Image:
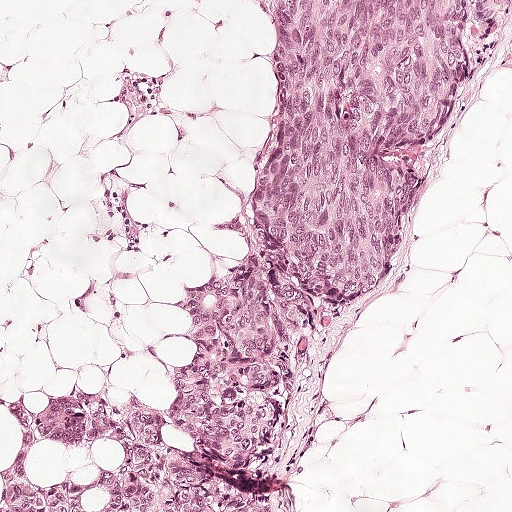
H&E-stained section of a sentinel lymph node (breast cancer), from a whole-slide image, viewed at about 10×: the field is about 0.5 mm across.
Question:
Is there metastatic carcinoma in this field?
Answer:
Yes.
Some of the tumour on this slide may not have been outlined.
Tumour region outline (a closed clockwise path, crop pixels): (239, 0), (511, 0), (509, 120), (429, 227), (370, 339), (354, 510), (0, 511), (0, 449), (103, 339), (183, 275), (215, 227), (231, 179).
About 55% of the image area is annotated as tumour.